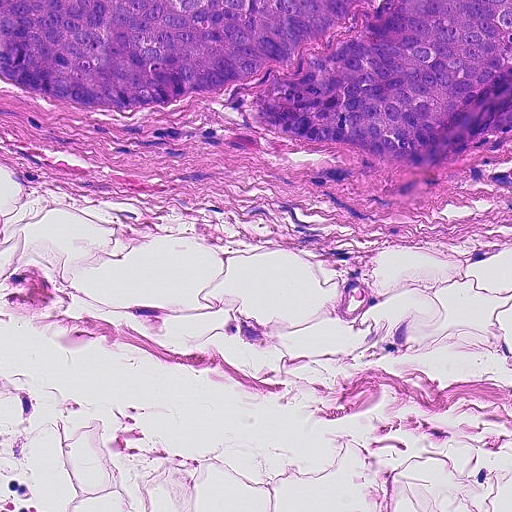
This is a crop of a whole-slide image: an H&E-stained breast-cancer sentinel lymph node section at roughly 20× magnification (the crop spans about 0.23 mm).
Question: Is any metastatic breast cancer visible in this crop?
Answer: Yes.
Outlines of two tumour regions, largest first (closed clockwise paths, crop pixels): region 1: (0, 0), (360, 0), (298, 48), (210, 92), (112, 109), (79, 109), (0, 83); region 2: (380, 0), (511, 0), (511, 126), (446, 143), (379, 146), (250, 120), (268, 92), (330, 61).
About 20% of this field is tumour.